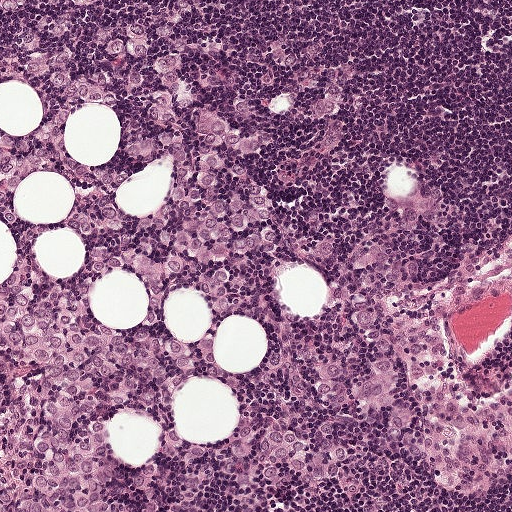
A 0.5-mm field of an H&E-stained sentinel lymph node from a breast-cancer patient (whole-slide image), shown at about 10×.
Question: Show where the tumour is in this image.
Answer: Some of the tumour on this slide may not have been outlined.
Metastatic tumour outline, simplified to 24 points and listed clockwise in crop pixels (x, y): (0, 0), (54, 0), (113, 41), (171, 54), (251, 141), (278, 206), (358, 242), (400, 283), (395, 438), (324, 505), (184, 511), (171, 469), (147, 459), (156, 425), (116, 411), (118, 511), (0, 511), (0, 286), (17, 239), (0, 219), (0, 128), (38, 129), (42, 92), (0, 85).
The outline encloses nine non-tumour holes totalling about 15% of the region's area.
About 50% of the image area is annotated as tumour.